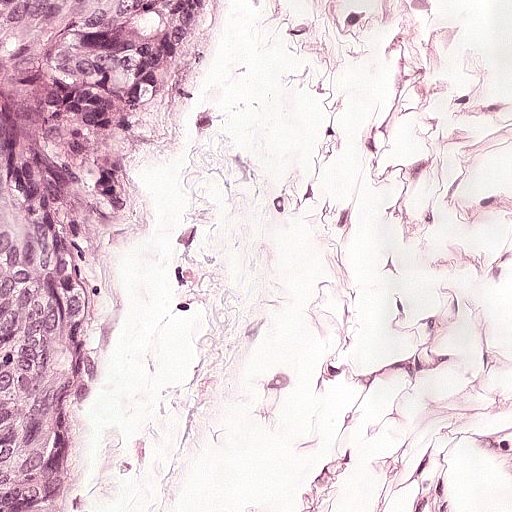
Lymph node section stained with H&E, from a whole-slide image of a breast-cancer sentinel node. Magnification about 20×, about 0.25 mm across the frame.
Metastatic tumour is annotated in this field.
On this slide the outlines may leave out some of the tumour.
Tumour region outline (a closed clockwise path, crop pixels): (0, 0), (222, 0), (185, 176), (174, 294), (164, 294), (164, 337), (153, 380), (142, 380), (116, 511), (0, 511).
About 35% of the image area is annotated as tumour.